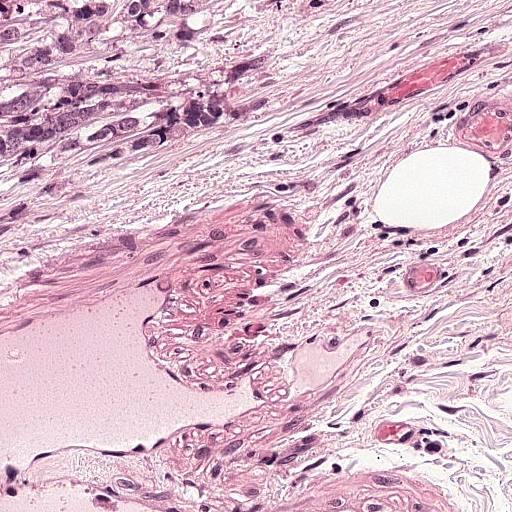
A 0.25-mm field of an H&E-stained sentinel lymph node from a breast-cancer patient (whole-slide image), shown at about 20×.
The outlined metastatic tumour's edge, as a closed clockwise path of 7 points: (0, 0), (486, 0), (362, 124), (281, 165), (139, 165), (78, 185), (6, 185).
The annotated tumour makes up about 25% of the crop.